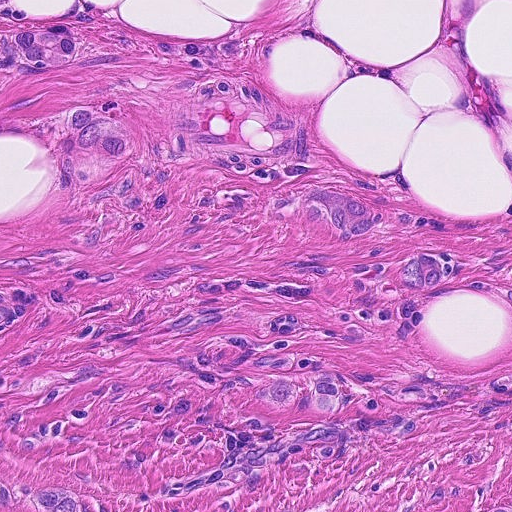
H&E-stained section of a sentinel lymph node (breast cancer), from a whole-slide image, viewed at about 20×: the field is about 0.23 mm across.
Metastatic tumour is annotated in this field.
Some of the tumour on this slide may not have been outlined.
Boundaries of seven metastatic tumour regions, simplified and listed clockwise, largest first: region 1: (70, 108), (100, 109), (124, 126), (133, 154), (121, 180), (94, 190), (66, 180), (53, 150), (57, 120); region 2: (318, 370), (350, 376), (377, 391), (346, 420), (314, 418), (256, 397), (253, 387), (256, 382); region 3: (0, 470), (16, 472), (44, 481), (104, 503), (110, 511), (0, 511); region 4: (28, 22), (58, 22), (82, 37), (72, 64), (44, 74), (16, 64), (8, 36); region 5: (0, 398), (9, 399), (36, 412), (54, 437), (56, 452), (26, 458), (0, 458); region 6: (320, 186), (350, 194), (375, 208), (373, 237), (340, 238), (316, 219), (302, 190); region 7: (503, 496), (511, 502), (511, 511), (444, 511).
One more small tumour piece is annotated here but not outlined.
About 10% of the image area is annotated as tumour.